Question: 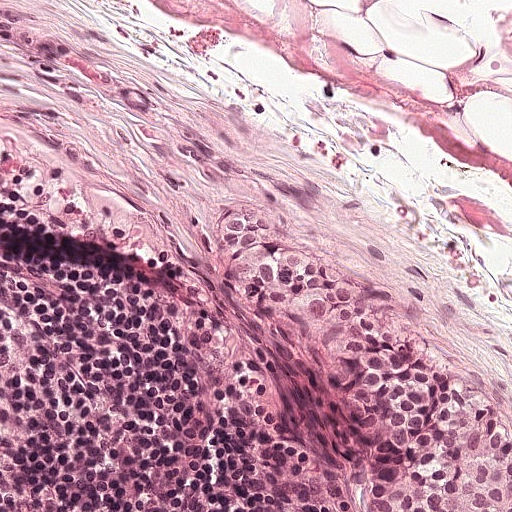
This is a crop of a whole-slide image: an H&E-stained breast-cancer sentinel lymph node section at roughly 20× magnification (the crop spans about 0.25 mm).
What fraction of the image area is metastatic tumour?

Choices:
 (A) about 50% or more
 (B) about 10% to 20%
 (C) about 25% to 45%
 (D) about 5% or less
 (E) none: no tumour is outlined

Answer: (B) about 10% to 20%
About 15% of the field is tumour.
Metastatic tumour outline, simplified to 14 points and listed clockwise in crop pixels (x, y): (243, 216), (284, 232), (330, 273), (357, 284), (424, 359), (460, 379), (511, 429), (511, 511), (376, 511), (368, 459), (338, 384), (300, 344), (264, 326), (218, 230).